H&E-stained section of a sentinel lymph node (breast cancer), from a whole-slide image, viewed at about 20×: the field is about 0.25 mm across.
Image:
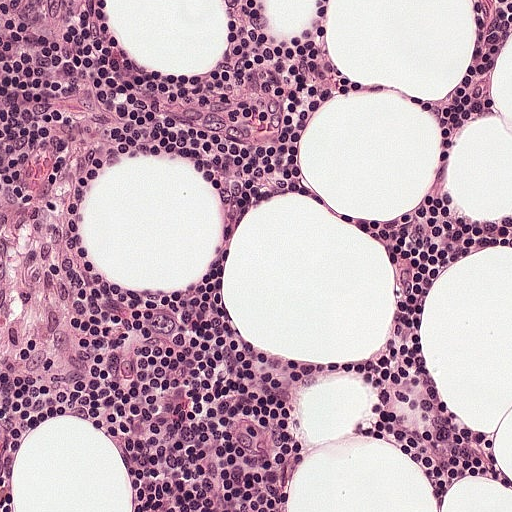
Question:
Does this lymph node field contain metastatic tumour?
Answer:
No. No metastatic tumour is outlined in this field.